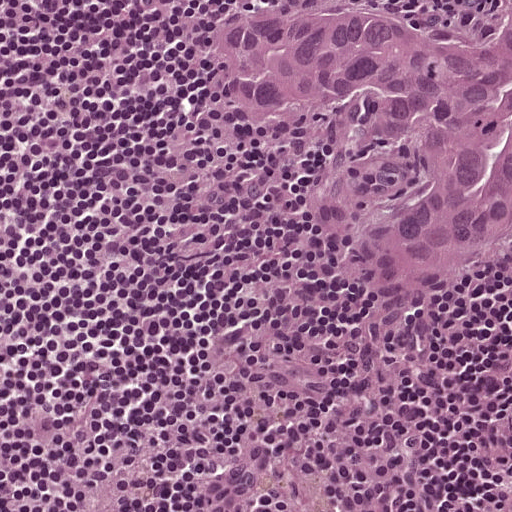
H&E-stained section of a sentinel lymph node (breast cancer), from a whole-slide image, viewed at about 20×: the field is about 0.25 mm across.
Question: Where is the metastatic tumour in this field? Give each region's outline as (x, y) pixel points.
Answer: One metastatic tumour region; its boundary, reduced to 11 corners and listed clockwise: (202, 0), (511, 0), (511, 269), (412, 320), (343, 317), (328, 251), (380, 204), (414, 144), (333, 162), (268, 136), (208, 104).
About 25% of the image area is annotated as tumour.